Question: 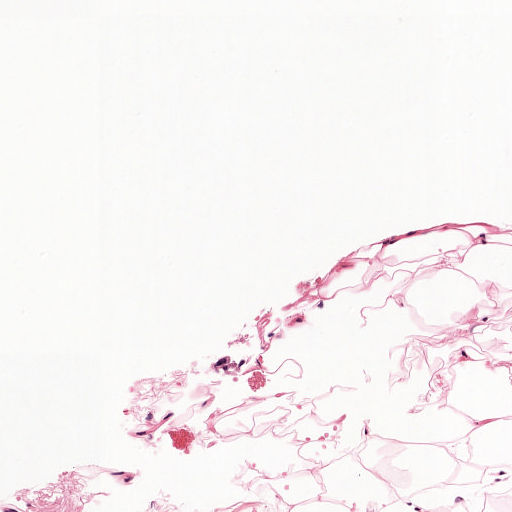
About what magnification does this crop show?

Choices:
 (A) about 40×
 (B) about 2.5×
 (C) about 5×
 (D) about 20×
 (E) about 10×

Answer: (E) about 10×
This is a crop of a whole-slide image: an H&E-stained breast-cancer sentinel lymph node section at roughly 10× magnification (the crop spans about 0.5 mm).
One metastatic tumour region; its boundary, reduced to 12 corners and listed clockwise: (226, 355), (232, 356), (234, 361), (245, 359), (245, 366), (239, 372), (229, 368), (228, 374), (220, 370), (214, 374), (210, 365), (218, 358).
Tumour covers under 5% of the frame.